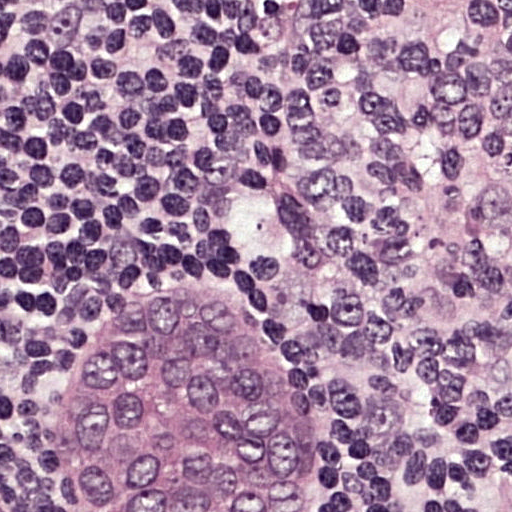
H&E-stained section of a sentinel lymph node (breast cancer), from a whole-slide image, viewed at about 40×: the field is about 0.12 mm across.
Question: Outline the metastatic carcinoma in this image, as closed paths of (x, y) pixel coordinates.
Answer: Two metastatic tumour regions, each outlined as a closed clockwise path in crop pixels (x, y), largest first: region 1: (177, 272), (254, 305), (306, 369), (319, 449), (304, 511), (75, 511), (63, 433), (79, 353), (123, 284); region 2: (0, 424), (29, 499), (37, 511), (0, 511).
The annotated tumour makes up about 20% of the crop.